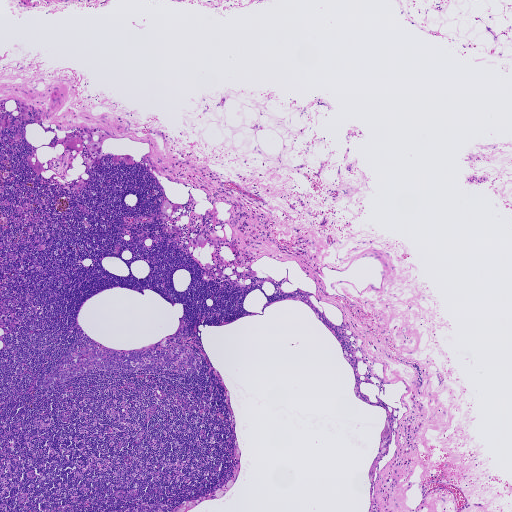
This is a crop of a whole-slide image: an H&E-stained breast-cancer sentinel lymph node section at roughly 2.5× magnification (the crop spans about 1.9 mm).